Image:
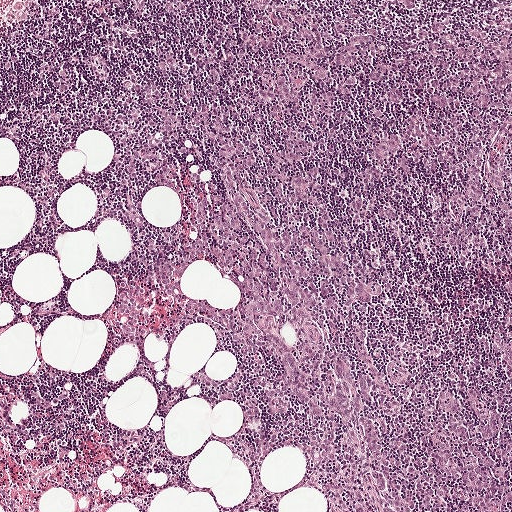
A 1-mm field of an H&E-stained sentinel lymph node from a breast-cancer patient (whole-slide image), shown at about 5×.
Question:
Is there metastatic carcinoma in this field?
Answer:
Yes.
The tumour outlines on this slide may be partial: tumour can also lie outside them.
Metastatic tumour outline, simplified to 21 points and listed clockwise in crop pixels (x, y): (6, 0), (511, 0), (511, 511), (330, 511), (306, 486), (235, 511), (255, 488), (226, 440), (244, 420), (231, 404), (209, 408), (194, 380), (231, 380), (237, 354), (198, 324), (131, 349), (112, 342), (130, 244), (98, 195), (113, 147), (53, 113).
About 70% of the image area is annotated as tumour.